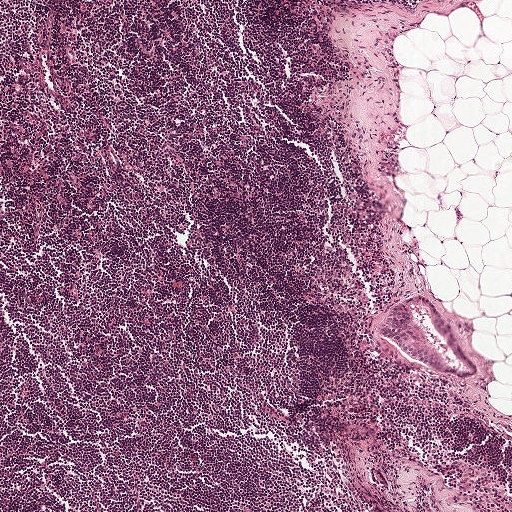
Lymph node section stained with H&E, from a whole-slide image of a breast-cancer sentinel node. Magnification about 5×, about 1 mm across the frame.
Tumour region outline (a closed clockwise path, crop pixels): (418, 294), (421, 296), (421, 304), (416, 306), (412, 312), (414, 320), (420, 327), (421, 340), (425, 348), (430, 351), (430, 362), (423, 365), (414, 363), (407, 353), (378, 334), (376, 326), (380, 320), (393, 306).
The annotated tumour makes up under 5% of the crop.